This is a crop of a whole-slide image: an H&E-stained breast-cancer sentinel lymph node section at roughly 2.5× magnification (the crop spans about 2.0 mm).
Question: 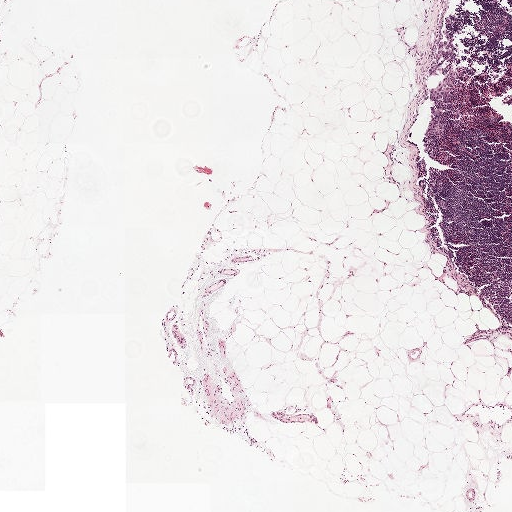
What fraction of the image area is metastatic tumour?

Choices:
 (A) about 10% to 20%
 (B) none: no tumour is outlined
 (C) about 50% or more
 (D) about 25% to 45%
 (E) about 5% or less

Answer: (E) about 5% or less
Three metastatic tumour regions, each outlined as a closed clockwise path in crop pixels (x, y), largest first: region 1: (439, 29), (443, 35), (443, 39), (448, 44), (448, 48), (447, 49), (448, 53), (445, 56), (440, 58), (436, 70), (438, 72), (437, 75), (430, 76), (427, 74), (426, 70), (432, 55), (436, 49), (436, 43); region 2: (431, 106), (440, 108), (442, 113), (440, 120), (443, 124), (443, 131), (442, 134), (437, 136), (426, 136), (423, 134), (424, 129), (431, 120), (429, 113); region 3: (443, 78), (449, 79), (449, 99), (444, 102), (441, 99), (435, 102), (428, 100), (430, 89).
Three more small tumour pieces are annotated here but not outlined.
Under 5% of the field is tumour.